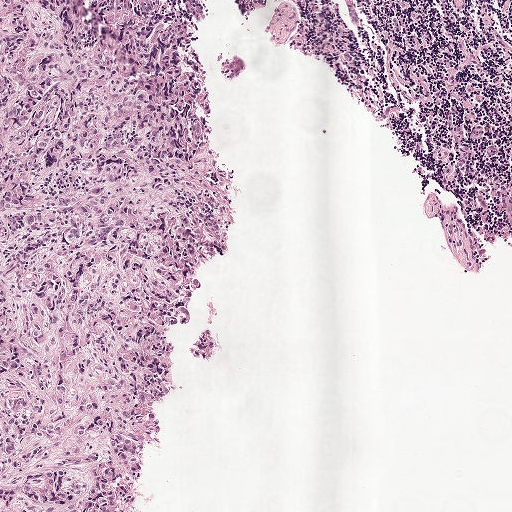
H&E-stained section of a sentinel lymph node (breast cancer), from a whole-slide image, viewed at about 5×: the field is about 1 mm across.
The outlined metastatic tumour's edge, as a closed clockwise path of 11 points: (0, 0), (134, 0), (159, 94), (185, 126), (204, 196), (200, 238), (176, 257), (153, 305), (146, 386), (98, 505), (0, 511).
The annotated tumour makes up about 30% of the crop.